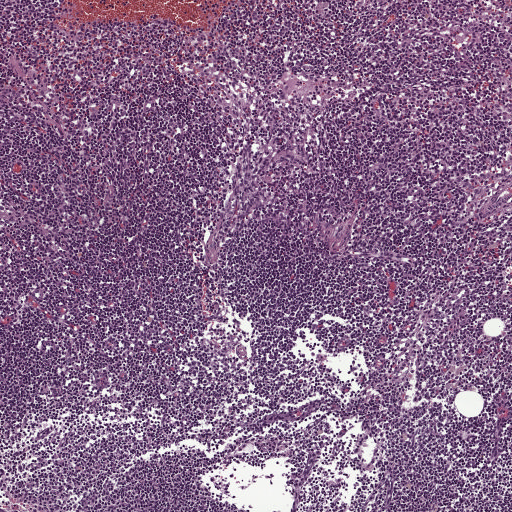
This is a crop of a whole-slide image: an H&E-stained breast-cancer sentinel lymph node section at roughly 5× magnification (the crop spans about 1 mm).